Lymph node section stained with H&E, from a whole-slide image of a breast-cancer sentinel node. Magnification about 5×, about 1 mm across the frame.
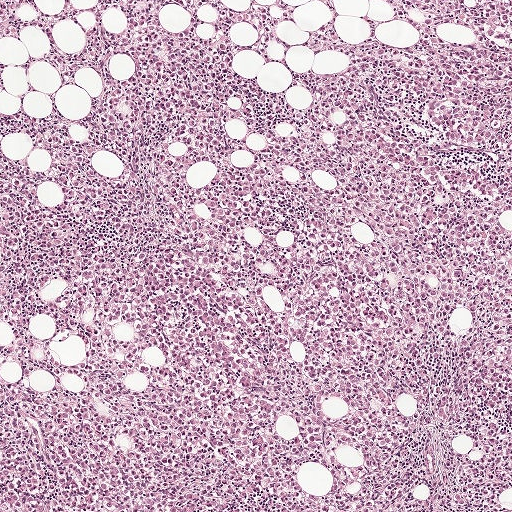
Question: Trace the edge of each tumour region in this crop, as (x, y) pixel points.
Answer: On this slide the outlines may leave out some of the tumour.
Outlines of three tumour regions, largest first (closed clockwise paths, crop pixels): region 1: (200, 243), (245, 277), (325, 265), (346, 272), (392, 344), (391, 438), (373, 480), (392, 511), (19, 511), (17, 478), (35, 436), (94, 402), (179, 386), (183, 366), (130, 306), (151, 262); region 2: (372, 120), (466, 170), (511, 166), (511, 422), (458, 394), (426, 356), (360, 226), (341, 146), (349, 127); region 3: (511, 0), (511, 8), (481, 10), (464, 20), (453, 21), (441, 19), (437, 15), (422, 12), (414, 1).
About 40% of the image area is annotated as tumour.